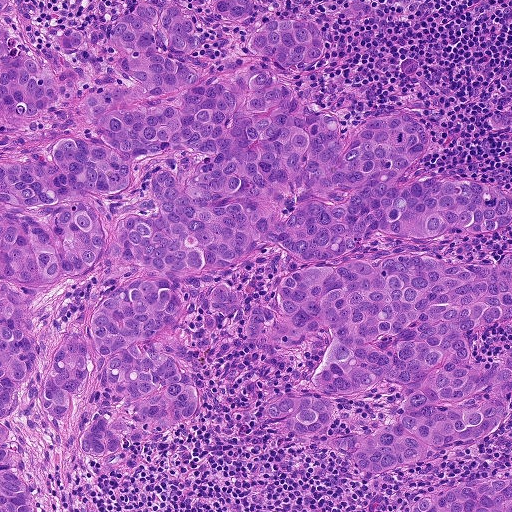
Lymph node section stained with H&E, from a whole-slide image of a breast-cancer sentinel node. Magnification about 10×, about 0.46 mm across the frame.
Boundaries of two metastatic tumour regions, simplified and listed clockwise, largest first: region 1: (0, 0), (58, 52), (186, 5), (210, 73), (258, 62), (214, 0), (309, 23), (278, 74), (342, 142), (400, 110), (408, 175), (511, 195), (339, 260), (511, 251), (470, 362), (511, 355), (511, 411), (358, 478), (328, 445), (400, 418), (380, 381), (298, 443), (263, 410), (329, 342), (247, 334), (279, 250), (178, 319), (200, 408), (100, 468), (91, 370), (65, 421), (40, 392), (102, 271), (28, 316), (38, 511), (0, 511), (0, 161), (101, 142), (74, 102), (8, 126); region 2: (511, 470), (511, 511), (412, 511), (409, 502), (430, 491).
The annotated tumour makes up about 65% of the crop.